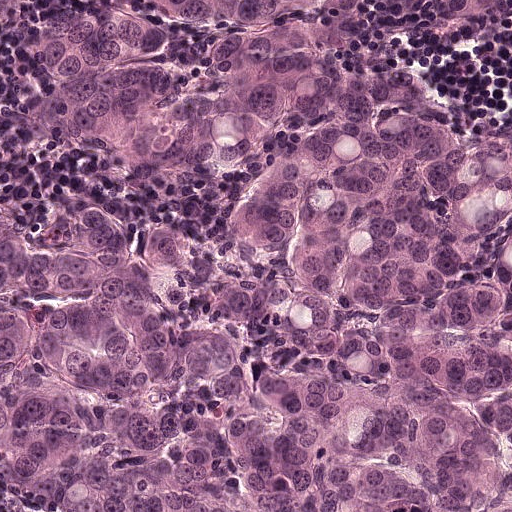
H&E-stained section of a sentinel lymph node (breast cancer), from a whole-slide image, viewed at about 20×: the field is about 0.25 mm across.
The outlined metastatic tumour's edge, as a closed clockwise path of 14 points: (0, 0), (511, 0), (511, 511), (0, 511), (0, 200), (98, 199), (176, 240), (200, 232), (227, 199), (86, 188), (22, 158), (1, 140), (12, 97), (1, 76).
Tumour covers over 95% of the frame.